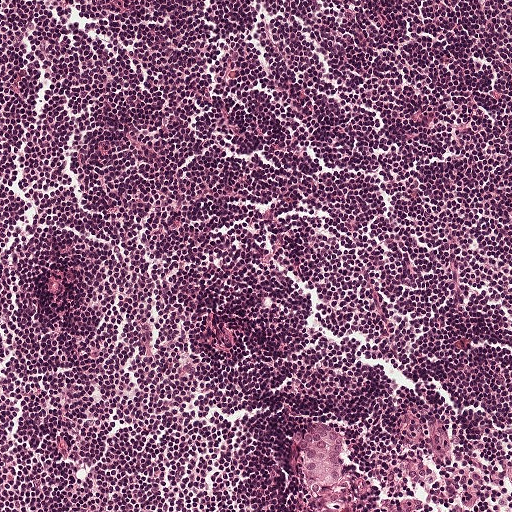
A 0.5-mm field of an H&E-stained sentinel lymph node from a breast-cancer patient (whole-slide image), shown at about 10×.
One metastatic tumour region; its boundary, reduced to 11 corners and listed clockwise: (310, 420), (346, 430), (347, 446), (352, 454), (352, 472), (350, 478), (319, 498), (304, 492), (301, 460), (289, 442), (290, 428).
Under 5% of the image area is annotated as tumour.